Image:
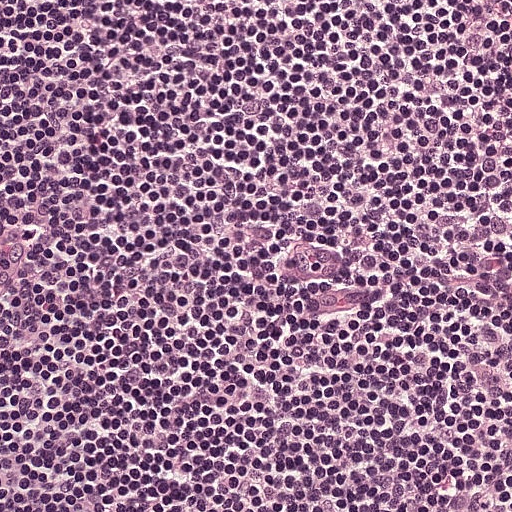
A 0.25-mm field of an H&E-stained sentinel lymph node from a breast-cancer patient (whole-slide image), shown at about 20×.
Question:
Does this lymph node field contain metastatic tumour?
Answer:
No. No metastatic tumour is outlined in this field.